A 0.5-mm field of an H&E-stained sentinel lymph node from a breast-cancer patient (whole-slide image), shown at about 10×.
Question: 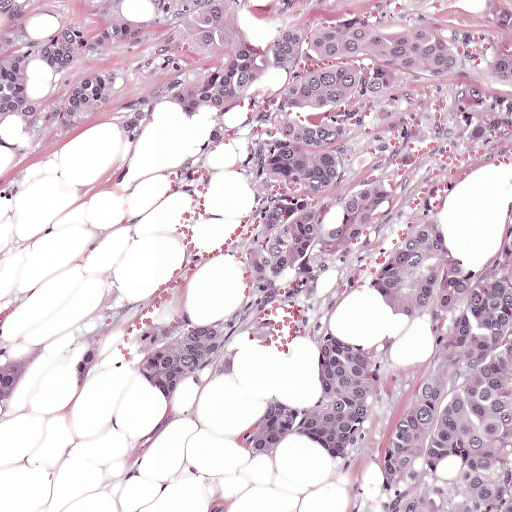
What fraction of the image area is metastatic tumour?

Choices:
 (A) about 10% to 20%
 (B) about 5% or less
 (C) about 50% or more
 (D) none: no tumour is outlined
 (E) about 25% to 45%

Answer: (C) about 50% or more
About 55% of the field is tumour.
Outlines of two tumour regions, largest first (closed clockwise paths, crop pixels): region 1: (0, 0), (140, 23), (180, 0), (511, 0), (511, 154), (468, 156), (167, 403), (40, 366), (0, 404), (0, 369), (33, 350), (136, 369), (253, 294), (259, 126), (290, 74), (230, 111), (158, 110), (132, 142), (100, 120), (48, 143), (0, 125); region 2: (428, 218), (479, 262), (511, 224), (511, 511), (375, 511), (383, 476), (298, 439), (264, 463), (237, 459), (236, 434), (270, 393), (292, 403), (319, 393), (317, 337), (386, 356), (435, 343), (429, 316), (408, 322), (373, 284), (395, 247).